A 2.0-mm field of an H&E-stained sentinel lymph node from a breast-cancer patient (whole-slide image), shown at about 2.5×.
Image:
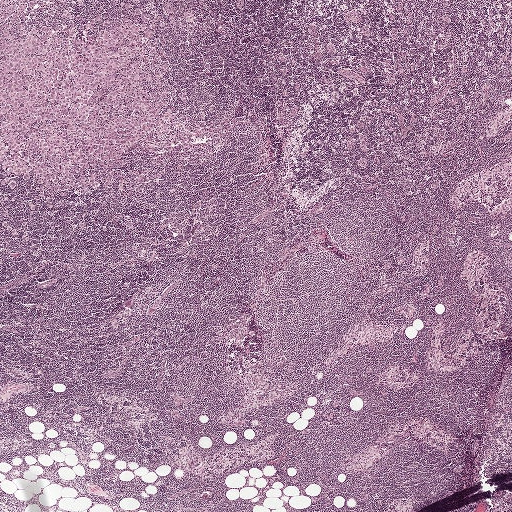
Question:
Does this lymph node field contain metastatic tumour?
Answer:
Yes.
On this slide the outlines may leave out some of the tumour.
Tumour region outline (a closed clockwise path, crop pixels): (0, 0), (161, 0), (190, 14), (189, 28), (162, 30), (155, 42), (208, 122), (199, 133), (128, 153), (125, 170), (168, 173), (152, 199), (118, 215), (109, 235), (72, 231), (54, 212), (41, 212), (26, 242), (1, 251).
The annotated tumour makes up about 15% of the crop.